Question: 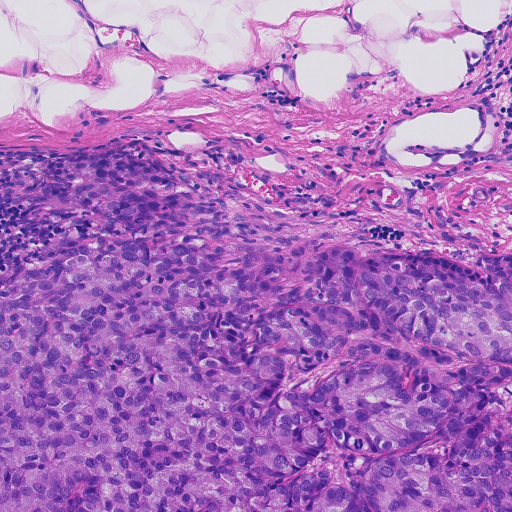
A 0.46-mm field of an H&E-stained sentinel lymph node from a breast-cancer patient (whole-slide image), shown at about 10×.
Estimate the proportion of this field that is metastatic tumour.

Choices:
 (A) about 50% or more
 (B) about 5% or less
 (C) about 25% to 45%
 (D) none: no tumour is outlined
 (E) about 10% to 20%

Answer: (A) about 50% or more
About 55% of the field is tumour.
One metastatic tumour region; its boundary, reduced to 18 corners and listed clockwise: (146, 138), (223, 196), (224, 239), (244, 246), (314, 239), (435, 250), (478, 269), (476, 257), (511, 254), (511, 376), (502, 389), (511, 394), (511, 511), (0, 511), (0, 274), (102, 229), (35, 217), (23, 168).